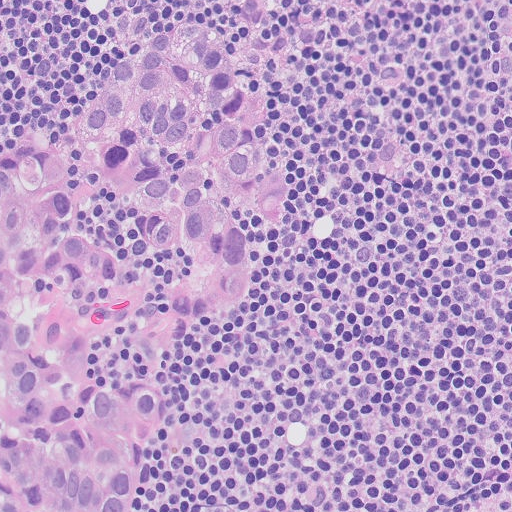
This is a crop of a whole-slide image: an H&E-stained breast-cancer sentinel lymph node section at roughly 20× magnification (the crop spans about 0.26 mm).
Question: Show where the tumour is in this image.
Answer: The outlined metastatic tumour's edge, as a closed clockwise path of 19 points: (157, 22), (208, 22), (240, 50), (264, 100), (262, 127), (286, 176), (286, 202), (276, 228), (250, 236), (246, 292), (232, 314), (159, 362), (107, 346), (104, 372), (158, 394), (144, 511), (0, 510), (0, 137), (60, 124).
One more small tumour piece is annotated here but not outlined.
About 35% of the image area is annotated as tumour.